Question: 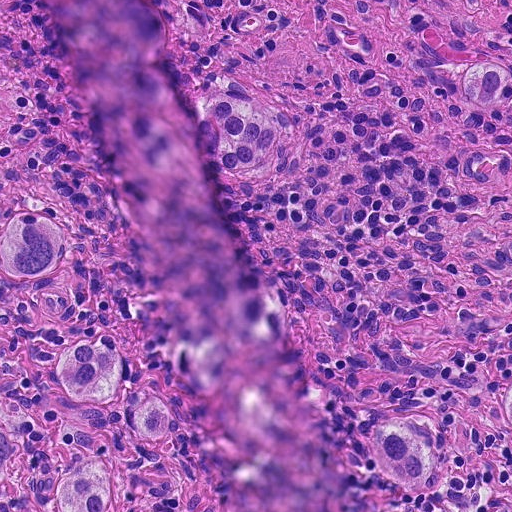
This is a crop of a whole-slide image: an H&E-stained breast-cancer sentinel lymph node section at roughly 20× magnification (the crop spans about 0.23 mm).
About how much of this crop is taken up by metastatic carcinoma?

Choices:
 (A) about 10% to 20%
 (B) about 5% or less
 (C) none: no tumour is outlined
 (D) about 50% or more
 (E) about 25% to 45%

Answer: (A) about 10% to 20%
Boundaries of five metastatic tumour regions, simplified and listed clockwise, largest first: region 1: (112, 340), (138, 386), (162, 392), (172, 416), (160, 438), (135, 431), (126, 407), (105, 410), (108, 461), (130, 508), (172, 511), (57, 511), (66, 465), (88, 452), (72, 443), (22, 448), (10, 472), (21, 511), (0, 511), (0, 406), (60, 418), (52, 369), (62, 345); region 2: (214, 90), (264, 101), (278, 123), (280, 150), (266, 172), (236, 174), (210, 167), (196, 144), (194, 117), (207, 94); region 3: (374, 414), (400, 414), (422, 428), (438, 447), (440, 472), (423, 492), (397, 488), (372, 464), (365, 440); region 4: (22, 207), (48, 212), (64, 232), (60, 257), (42, 274), (16, 277), (0, 271), (0, 216); region 5: (511, 382), (511, 430), (502, 404), (505, 388).
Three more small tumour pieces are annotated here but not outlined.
About 10% of the field is tumour.